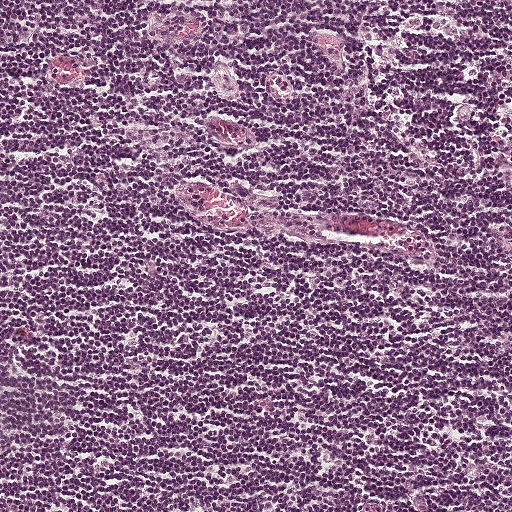
A 0.5-mm field of an H&E-stained sentinel lymph node from a breast-cancer patient (whole-slide image), shown at about 10×.
Question: Is there metastatic carcinoma in this field?
Answer: No: no metastatic tumour is outlined anywhere in this field.